A 1-mm field of an H&E-stained sentinel lymph node from a breast-cancer patient (whole-slide image), shown at about 5×.
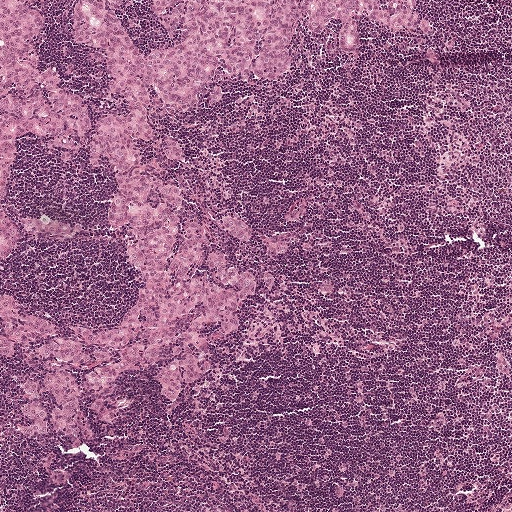
Question: Where is the metastatic tumour in this field?
Answer: Four metastatic tumour regions, each outlined as a closed clockwise path in crop pixels (x, y), largest first: region 1: (0, 0), (47, 0), (42, 65), (95, 129), (121, 123), (72, 0), (119, 0), (143, 55), (171, 45), (149, 0), (412, 0), (436, 36), (370, 18), (351, 54), (333, 20), (303, 30), (282, 76), (223, 74), (220, 102), (164, 120), (183, 158), (137, 149), (256, 292), (172, 400), (164, 358), (125, 370), (104, 422), (74, 368), (66, 437), (52, 362), (0, 354), (0, 296), (68, 339), (114, 328), (138, 278), (85, 150), (22, 138), (0, 193); region 2: (0, 207), (11, 216), (15, 225), (21, 214), (26, 212), (36, 212), (64, 220), (73, 228), (74, 235), (68, 239), (56, 239), (32, 233), (20, 234), (10, 258), (4, 261), (1, 260); region 3: (31, 379), (34, 383), (47, 424), (44, 436), (35, 439), (25, 439), (19, 434), (16, 430), (20, 426), (30, 423), (30, 420), (22, 416), (20, 409), (22, 403), (27, 398), (26, 395), (21, 392), (20, 383), (22, 380); region 4: (224, 215), (244, 223), (249, 228), (249, 240), (244, 243), (237, 243), (230, 239), (219, 229).
About 25% of the image area is annotated as tumour.